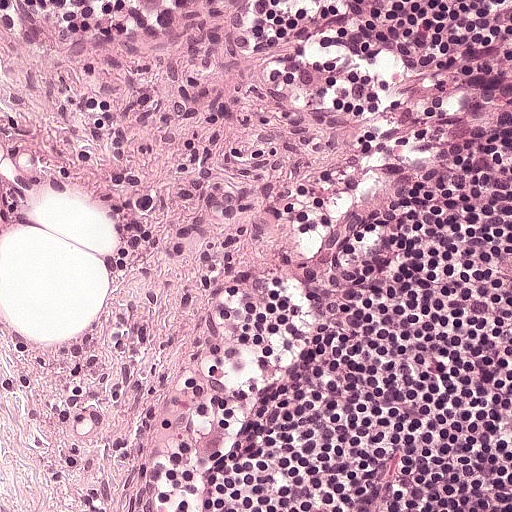
This is a crop of a whole-slide image: an H&E-stained breast-cancer sentinel lymph node section at roughly 20× magnification (the crop spans about 0.25 mm).
Question: Is any metastatic breast cancer visible in this crop?
Answer: No. No metastatic tumour is outlined in this field.